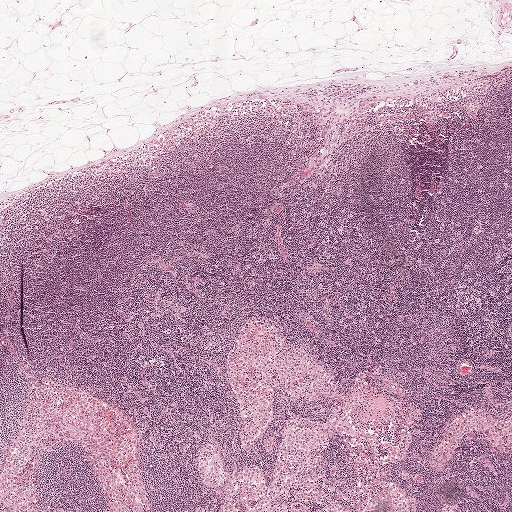
This is a crop of a whole-slide image: an H&E-stained breast-cancer sentinel lymph node section at roughly 2.5× magnification (the crop spans about 2.0 mm).
Boundaries of two metastatic tumour regions, simplified and listed clockwise, largest first: region 1: (377, 97), (378, 102), (375, 107), (360, 114), (355, 119), (346, 122), (351, 110), (358, 106), (360, 102), (368, 98); region 2: (330, 105), (333, 106), (334, 106), (334, 112), (331, 113), (325, 122), (322, 123), (317, 123), (316, 120), (317, 117), (317, 108), (318, 107), (321, 106), (326, 108).
Tumour covers under 5% of the frame.